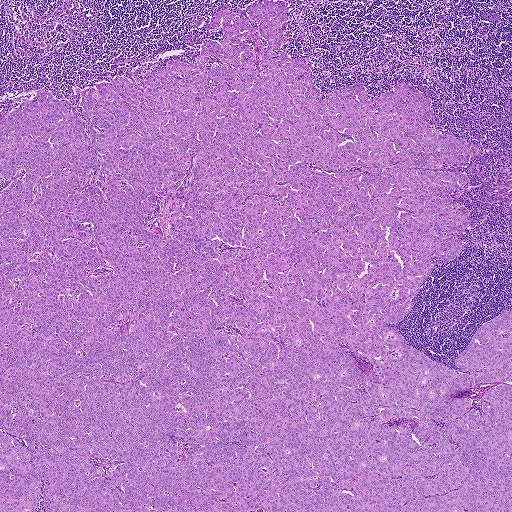
Lymph node section stained with H&E, from a whole-slide image of a breast-cancer sentinel node. Magnification about 2.5×, about 1.9 mm across the frame.
This field holds annotated metastatic tumour.
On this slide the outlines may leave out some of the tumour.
Metastatic tumour outline, simplified to 23 points and listed clockwise in crop pixels (x, y): (284, 2), (270, 51), (323, 99), (406, 83), (479, 148), (429, 169), (466, 176), (473, 227), (387, 323), (470, 374), (511, 310), (511, 511), (0, 511), (0, 116), (42, 88), (86, 131), (81, 96), (76, 88), (194, 61), (222, 6), (256, 68), (267, 42), (247, 9).
About 80% of the image area is annotated as tumour.